H&E-stained section of a sentinel lymph node (breast cancer), from a whole-slide image, viewed at about 10×: the field is about 0.5 mm across.
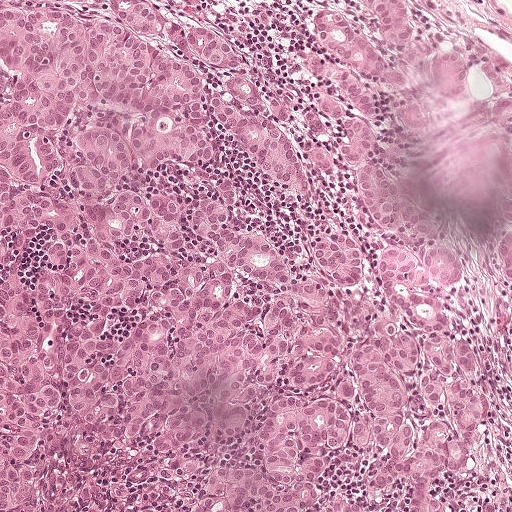
Metastatic tumour is annotated in this field.
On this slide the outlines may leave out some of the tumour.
Tumour region outline (a closed clockwise path, crop pixels): (0, 5), (77, 13), (150, 36), (206, 81), (218, 117), (218, 190), (175, 294), (0, 486).
About 30% of the image area is annotated as tumour.